This is a crop of a whole-slide image: an H&E-stained breast-cancer sentinel lymph node section at roughly 5× magnification (the crop spans about 1 mm).
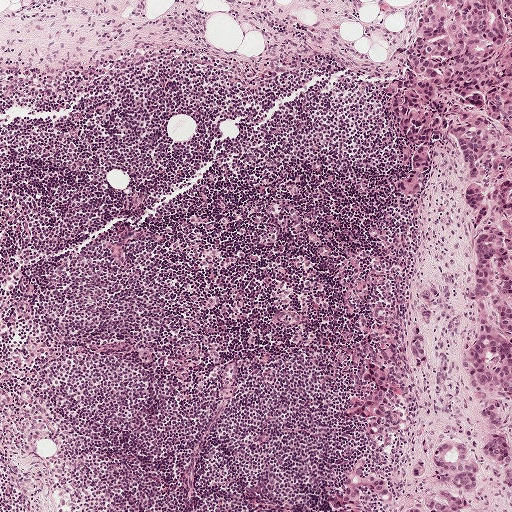
This field holds annotated metastatic tumour.
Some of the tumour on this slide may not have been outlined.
Boundaries of seven metastatic tumour regions, simplified and listed clockwise, largest first: region 1: (427, 0), (511, 0), (506, 467), (484, 457), (491, 431), (460, 377), (479, 321), (468, 301), (474, 259), (452, 140), (442, 136), (435, 142), (427, 194), (410, 200), (398, 188), (410, 145), (388, 115), (386, 98); region 2: (378, 342), (394, 349), (397, 363), (387, 370), (387, 383), (392, 403), (399, 413), (400, 425), (393, 436), (370, 434), (368, 430), (371, 422), (349, 414), (354, 400), (378, 389), (357, 379), (366, 367), (360, 350), (360, 345), (371, 345), (375, 353); region 3: (457, 440), (469, 447), (472, 454), (477, 468), (477, 478), (471, 494), (460, 496), (468, 505), (467, 510), (466, 511), (403, 511), (412, 507), (426, 507), (428, 500), (442, 492), (442, 487), (437, 478), (432, 457), (436, 447), (442, 443); region 4: (361, 468), (366, 474), (378, 476), (388, 480), (396, 502), (392, 505), (383, 504), (371, 490), (365, 488), (361, 504), (362, 511), (351, 511), (348, 502), (341, 495), (344, 489), (344, 481); region 5: (414, 325), (418, 325), (426, 340), (426, 360), (424, 367), (421, 370), (414, 369), (410, 361), (409, 340); region 6: (434, 287), (438, 294), (438, 299), (432, 306), (431, 320), (425, 326), (418, 312), (418, 300), (424, 289); region 7: (511, 468), (511, 493), (508, 490), (503, 483), (502, 478), (508, 470).
About 15% of the image area is annotated as tumour.